H&E-stained section of a sentinel lymph node (breast cancer), from a whole-slide image, viewed at about 20×: the field is about 0.23 mm across.
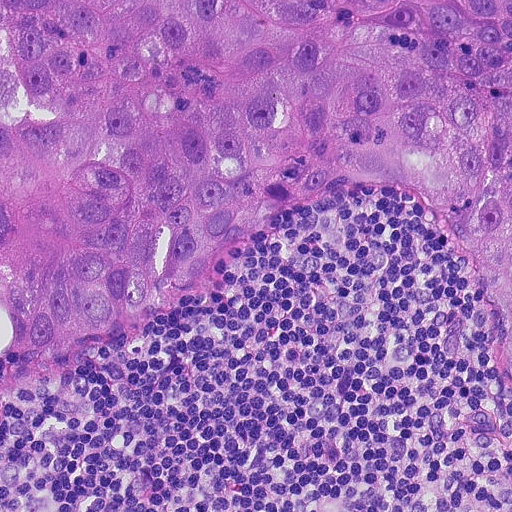
One metastatic tumour region; its boundary, reduced to 10 corners and listed clockwise: (0, 0), (511, 0), (511, 380), (492, 288), (456, 227), (402, 190), (366, 189), (264, 229), (185, 300), (0, 392).
The annotated tumour makes up about 55% of the crop.